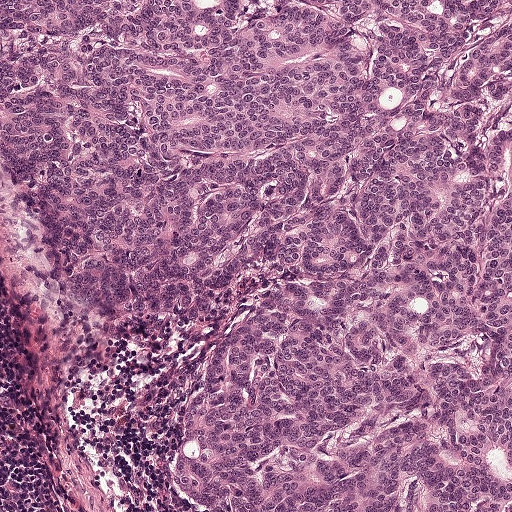
Lymph node section stained with H&E, from a whole-slide image of a breast-cancer sentinel node. Magnification about 10×, about 0.5 mm across the frame.
One metastatic tumour region; its boundary, reduced to 10 corners and listed clockwise: (0, 0), (511, 0), (511, 511), (203, 511), (182, 500), (168, 427), (263, 278), (124, 336), (67, 333), (0, 192).
About 85% of this field is tumour.